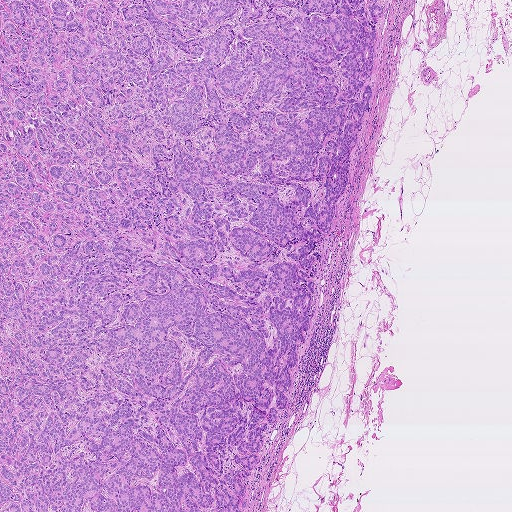
This is a crop of a whole-slide image: an H&E-stained breast-cancer sentinel lymph node section at roughly 2.5× magnification (the crop spans about 1.9 mm).
Question: Show where the tumour is in this image.
Answer: One metastatic tumour region; its boundary, reduced to 10 corners and listed clockwise: (0, 0), (378, 0), (384, 10), (350, 184), (309, 253), (315, 312), (286, 407), (240, 480), (243, 510), (0, 511).
The annotated tumour makes up about 65% of the crop.